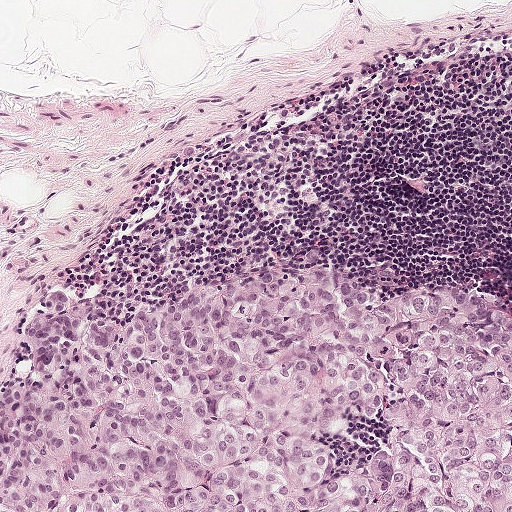
This is a crop of a whole-slide image: an H&E-stained breast-cancer sentinel lymph node section at roughly 10× magnification (the crop spans about 0.5 mm).
Question: Does this lymph node field contain metastatic tumour?
Answer: Yes.
Metastatic tumour outline, simplified to 14 points and listed clockwise in crop pixels (x, y): (270, 258), (332, 267), (376, 290), (438, 284), (511, 306), (511, 511), (0, 511), (0, 398), (34, 366), (32, 310), (42, 290), (76, 285), (137, 308), (184, 279).
About 40% of the image area is annotated as tumour.